Question: 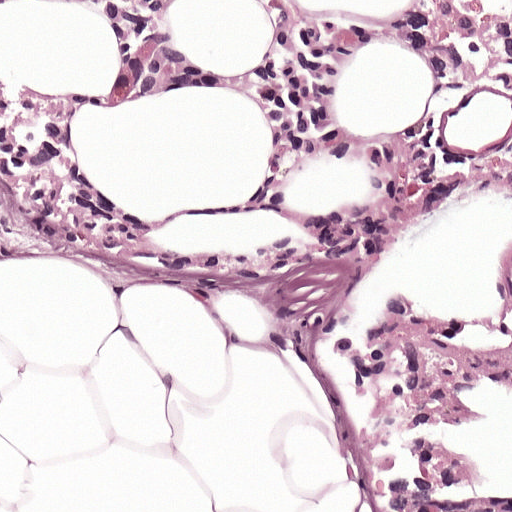
Which magnification is this H&E lymph node field most likely shown at?

Choices:
 (A) about 20×
 (B) about 5×
 (C) about 2.5×
 (D) about 10×
 (E) about 40×

Answer: (A) about 20×
H&E-stained section of a sentinel lymph node (breast cancer), from a whole-slide image, viewed at about 20×: the field is about 0.25 mm across.